Lymph node section stained with H&E, from a whole-slide image of a breast-cancer sentinel node. Magnification about 5×, about 1 mm across the frame.
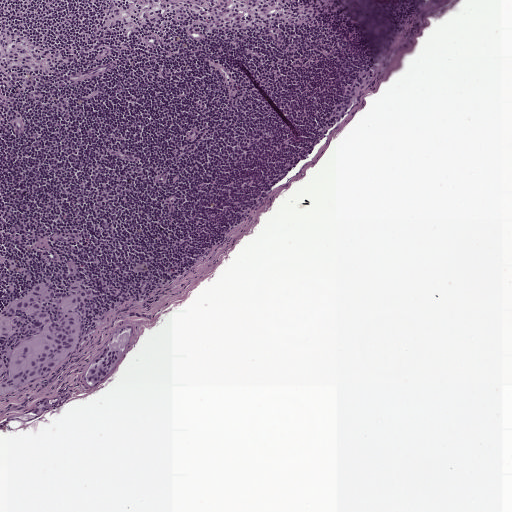
Question: Where is the metastatic tumour in this field? Give each region's outline as (x, y) pixel points.
Answer: Boundaries of three metastatic tumour regions, simplified and listed clockwise, largest first: region 1: (72, 258), (80, 266), (82, 280), (97, 295), (77, 343), (46, 380), (0, 398), (0, 308), (39, 280), (47, 280), (60, 292), (70, 281), (65, 261); region 2: (113, 345), (122, 347), (122, 353), (106, 380), (100, 385), (89, 387), (85, 382), (84, 377), (89, 362), (105, 346); region 3: (44, 397), (52, 405), (50, 411), (44, 416), (36, 416), (32, 411), (33, 403), (38, 399).
The annotated tumour makes up about 5% of the crop.